H&E-stained section of a sentinel lymph node (breast cancer), from a whole-slide image, viewed at about 40×: the field is about 0.12 mm across.
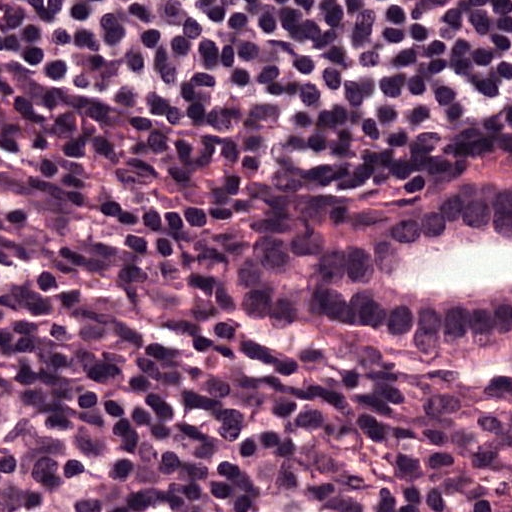
Tumour region outline (a closed clockwise path, crop pixels): (455, 185), (511, 185), (511, 366), (385, 346), (269, 341), (242, 330), (210, 287), (210, 255), (248, 225), (398, 205).
Tumour covers about 15% of the frame.